Image:
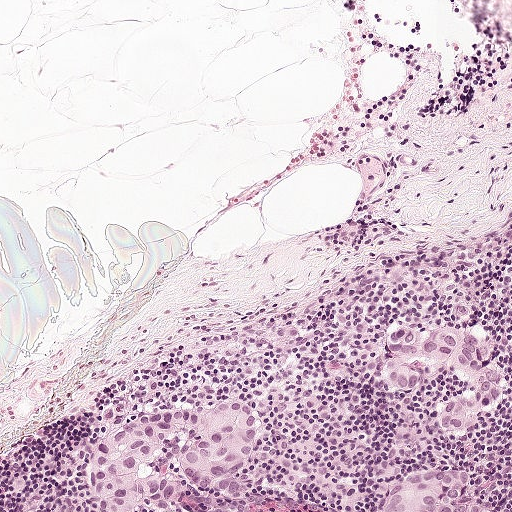
A 0.5-mm field of an H&E-stained sentinel lymph node from a breast-cancer patient (whole-slide image), shown at about 10×.
Question:
Which parts of this field are metastatic tumour? Answer with the outline of each region, in pixels.
Answer:
Boundaries of three metastatic tumour regions, simplified and listed clockwise, largest first: region 1: (232, 396), (255, 410), (259, 430), (247, 464), (233, 475), (224, 475), (210, 489), (178, 497), (174, 510), (107, 511), (93, 505), (88, 492), (89, 458), (98, 440), (157, 399), (182, 405); region 2: (392, 320), (461, 326), (483, 336), (506, 376), (501, 404), (452, 434), (443, 431), (434, 422), (434, 418), (444, 402), (464, 388), (462, 376), (438, 366), (410, 396), (392, 393), (381, 385), (376, 372), (376, 363), (381, 356), (380, 338); region 3: (448, 468), (468, 470), (470, 479), (467, 495), (470, 500), (488, 507), (491, 511), (380, 511), (385, 497), (419, 472).
About 10% of the image area is annotated as tumour.